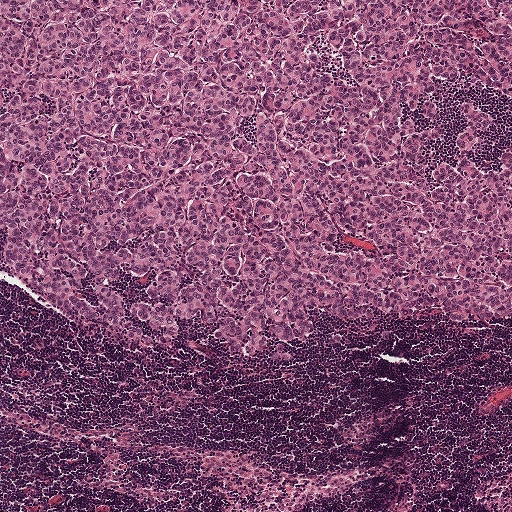
A 1-mm field of an H&E-stained sentinel lymph node from a breast-cancer patient (whole-slide image), shown at about 5×.
Metastatic tumour outline, simplified to 11 points and listed clockwise in crop pixels (x, y): (0, 0), (511, 0), (511, 331), (327, 322), (312, 351), (264, 367), (214, 351), (198, 328), (162, 355), (85, 335), (2, 286).
Tumour covers about 65% of the frame.